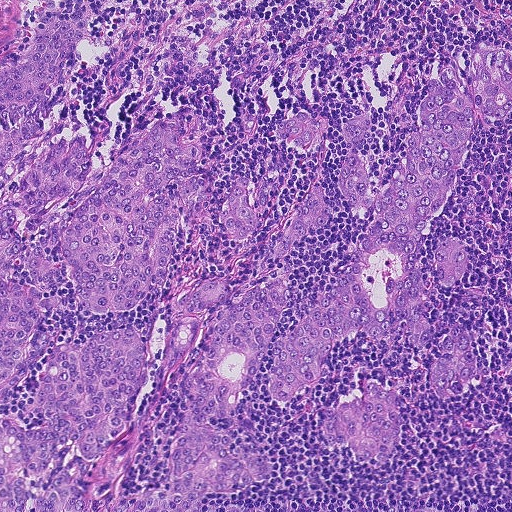
This is a crop of a whole-slide image: an H&E-stained breast-cancer sentinel lymph node section at roughly 10× magnification (the crop spans about 0.46 mm).
Outlines of the eight largest metastatic tumour regions, each a closed clockwise path in crop pixels (x, y), largest first: region 1: (47, 0), (57, 0), (63, 19), (87, 23), (86, 32), (38, 118), (44, 131), (65, 122), (56, 143), (86, 136), (92, 163), (81, 188), (175, 112), (175, 140), (198, 150), (209, 208), (198, 226), (180, 214), (164, 282), (132, 308), (86, 308), (65, 263), (63, 236), (44, 255), (60, 268), (58, 287), (16, 274), (60, 297), (30, 332), (59, 331), (0, 404), (0, 132), (24, 119), (0, 119), (0, 72), (28, 51); region 2: (502, 47), (511, 68), (511, 111), (496, 120), (476, 114), (419, 256), (429, 306), (421, 312), (430, 329), (424, 348), (414, 349), (398, 326), (383, 340), (354, 336), (336, 344), (324, 378), (294, 402), (276, 403), (266, 386), (269, 352), (326, 293), (380, 217), (367, 222), (351, 210), (338, 183), (348, 118), (369, 114), (357, 150), (376, 194), (421, 130), (417, 112), (430, 79), (439, 81), (444, 68), (464, 88), (474, 55); region 3: (133, 329), (148, 354), (148, 381), (126, 432), (101, 458), (83, 460), (77, 443), (68, 444), (56, 448), (46, 470), (21, 475), (28, 489), (37, 489), (67, 469), (86, 508), (0, 511), (0, 419), (45, 429), (46, 416), (30, 406), (53, 346), (80, 346), (96, 334); region 4: (289, 269), (286, 304), (254, 382), (235, 415), (226, 423), (208, 421), (248, 450), (270, 457), (274, 473), (242, 490), (207, 494), (204, 511), (119, 511), (166, 482), (168, 447), (182, 428), (186, 404), (178, 381), (196, 363), (216, 320), (253, 289); region 5: (373, 378), (395, 389), (398, 397), (399, 436), (396, 452), (387, 463), (378, 463), (372, 459), (357, 462), (348, 447), (333, 447), (321, 436), (316, 421), (317, 413), (322, 406), (351, 401); region 6: (460, 324), (468, 332), (478, 372), (477, 383), (464, 398), (453, 400), (442, 400), (434, 394), (426, 374), (430, 364), (439, 357), (437, 353), (437, 343), (446, 338), (450, 328); region 7: (209, 280), (230, 282), (231, 293), (204, 312), (194, 313), (200, 317), (202, 328), (198, 338), (186, 358), (177, 365), (167, 368), (167, 342), (169, 331), (180, 312), (174, 302), (182, 294); region 8: (318, 178), (329, 219), (324, 227), (305, 236), (296, 242), (284, 258), (274, 258), (268, 250), (296, 212).
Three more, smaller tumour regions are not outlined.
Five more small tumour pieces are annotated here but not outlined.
The annotated tumour makes up about 45% of the crop.